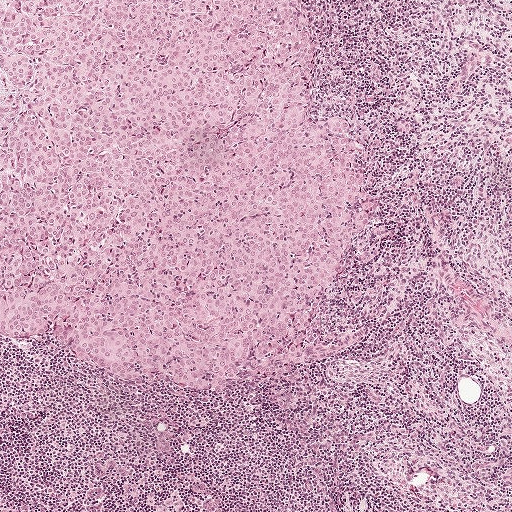
A 1-mm field of an H&E-stained sentinel lymph node from a breast-cancer patient (whole-slide image), shown at about 5×.
Metastatic tumour outline, simplified to 10 points and listed clockwise in crop pixels (x, y): (0, 0), (314, 0), (317, 106), (351, 118), (377, 215), (310, 351), (260, 387), (210, 397), (126, 386), (0, 339).
About 50% of this field is tumour.